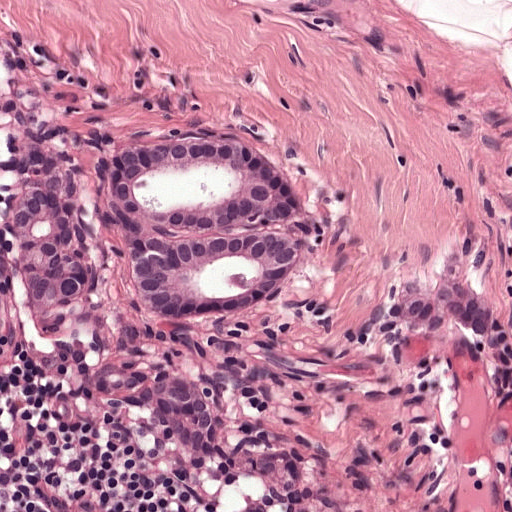
This is a crop of a whole-slide image: an H&E-stained breast-cancer sentinel lymph node section at roughly 20× magnification (the crop spans about 0.25 mm).
Four metastatic tumour regions, each outlined as a closed clockwise path in crop pixels (x, y), largest first: region 1: (220, 128), (280, 155), (309, 185), (327, 223), (316, 264), (290, 298), (250, 315), (162, 324), (144, 320), (120, 285), (96, 159), (134, 141); region 2: (34, 142), (70, 159), (99, 247), (98, 278), (47, 312), (25, 292), (13, 232), (14, 202); region 3: (106, 362), (151, 375), (145, 385), (163, 382), (187, 386), (206, 402), (217, 438), (212, 459), (184, 452), (148, 418), (136, 391), (142, 387), (114, 396), (95, 390), (91, 373); region 4: (460, 280), (479, 290), (493, 335), (479, 338), (456, 326), (420, 333), (384, 316), (390, 302), (422, 296), (440, 282).
About 20% of the image area is annotated as tumour.